This is a crop of a whole-slide image: an H&E-stained breast-cancer sentinel lymph node section at roughly 5× magnification (the crop spans about 0.93 mm).
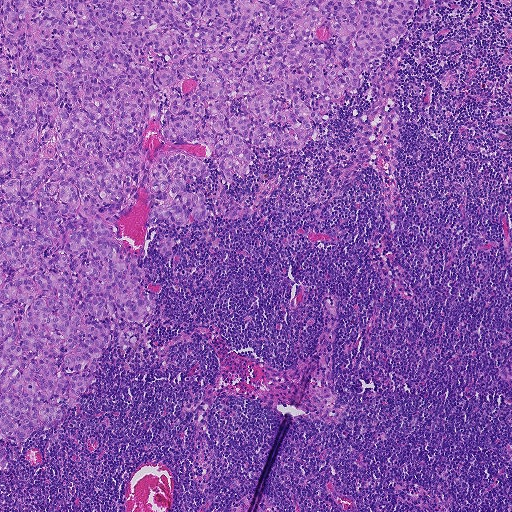
Outlines of two tumour regions, largest first (closed clockwise paths, crop pixels): region 1: (0, 0), (416, 0), (404, 34), (304, 151), (253, 148), (249, 175), (231, 184), (204, 159), (210, 175), (187, 188), (205, 192), (206, 218), (169, 224), (171, 258), (156, 254), (168, 221), (148, 227), (140, 266), (157, 307), (141, 324), (146, 341), (113, 340), (57, 427), (2, 440); region 2: (0, 444), (5, 445), (9, 454), (9, 464), (5, 473), (0, 473).
Tumour covers about 35% of the frame.